Question: 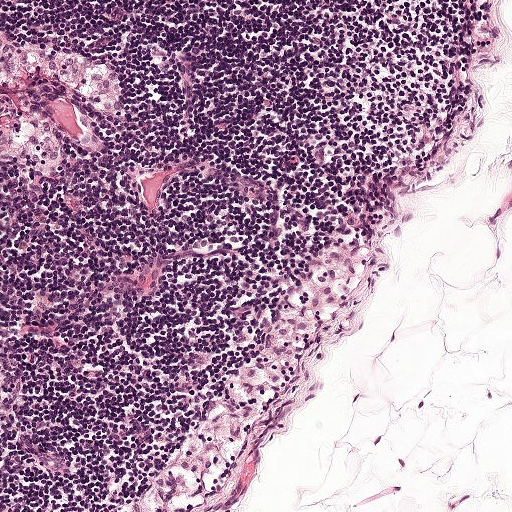
A 0.5-mm field of an H&E-stained sentinel lymph node from a breast-cancer patient (whole-slide image), shown at about 10×.
What fraction of the image area is metastatic tumour?

Choices:
 (A) about 50% or more
 (B) none: no tumour is outlined
 (C) about 25% to 45%
 (D) about 5% or less
 (E) about 10% to 20%

Answer: (B) none: no tumour is outlined
No metastatic tumour is outlined in this field.